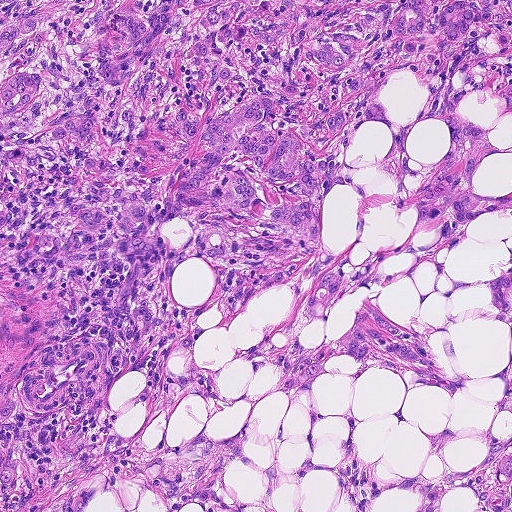
H&E-stained section of a sentinel lymph node (breast cancer), from a whole-slide image, viewed at about 10×: the field is about 0.46 mm across.
Outlines of five tumour regions, largest first (closed clockwise paths, crop pixels): region 1: (0, 0), (511, 0), (511, 211), (447, 248), (396, 197), (423, 99), (392, 78), (322, 237), (414, 266), (295, 338), (368, 301), (474, 378), (446, 393), (342, 357), (290, 402), (234, 349), (298, 311), (262, 289), (194, 352), (226, 410), (142, 442), (240, 432), (247, 509), (0, 511); region 2: (348, 412), (358, 420), (362, 458), (388, 482), (459, 474), (489, 454), (488, 431), (511, 438), (511, 511), (476, 511), (478, 499), (468, 487), (451, 491), (440, 504), (442, 511), (349, 511), (344, 490), (330, 470), (296, 479), (290, 468), (312, 457), (320, 466), (332, 466), (340, 457); region 3: (511, 253), (511, 323), (500, 323), (491, 300), (488, 288), (494, 277), (502, 268), (506, 256); region 4: (511, 360), (511, 414), (502, 410), (498, 399), (506, 390), (500, 379), (505, 367); region 5: (276, 460), (280, 471), (270, 493), (269, 506), (273, 511), (268, 511), (262, 502), (266, 490), (263, 478), (264, 466).
About 75% of this field is tumour.